Image:
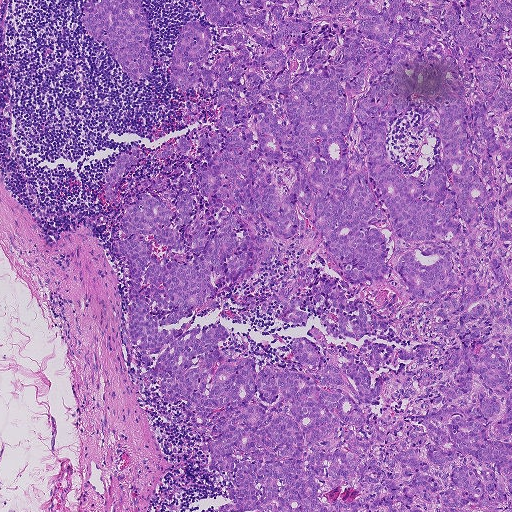
Lymph node section stained with H&E, from a whole-slide image of a breast-cancer sentinel node. Magnification about 5×, about 0.93 mm across the frame.
Question:
Describe where the metastatic carcinoma lies in this crop.
Answer:
Outlines of two tumour regions, largest first (closed clockwise paths, crop pixels): region 1: (200, 0), (511, 0), (511, 511), (215, 511), (230, 500), (209, 455), (180, 402), (139, 380), (140, 354), (126, 344), (123, 259), (109, 249), (124, 233), (119, 206), (104, 199), (104, 173), (135, 140), (160, 149), (216, 128), (215, 94), (168, 86), (182, 26), (215, 26); region 2: (86, 0), (139, 0), (150, 27), (153, 67), (152, 76), (145, 81), (136, 82), (123, 72), (104, 43), (88, 37), (83, 30), (80, 22), (83, 5).
The annotated tumour makes up about 70% of the crop.